This is a crop of a whole-slide image: an H&E-stained breast-cancer sentinel lymph node section at roughly 10× magnification (the crop spans about 0.5 mm).
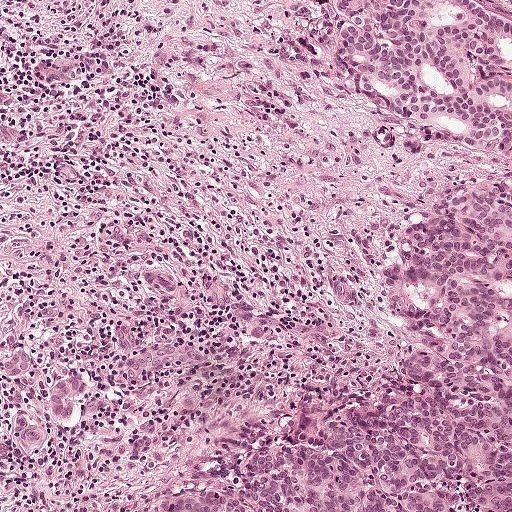
Two metastatic tumour regions, each outlined as a closed clockwise path in crop pixels (x, y), largest first: region 1: (509, 179), (511, 511), (158, 511), (363, 395), (382, 356), (380, 291), (395, 248), (424, 217); region 2: (511, 0), (511, 170), (431, 156), (356, 121), (332, 74), (334, 2).
Tumour covers about 30% of the frame.